A 0.51-mm field of an H&E-stained sentinel lymph node from a breast-cancer patient (whole-slide image), shown at about 10×.
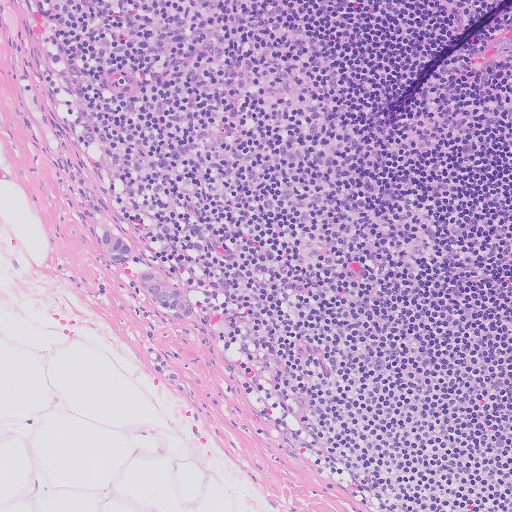
Boundaries of two metastatic tumour regions, simplified and listed clockwise, largest first: region 1: (136, 270), (151, 270), (159, 274), (190, 304), (193, 311), (191, 318), (185, 322), (178, 322), (160, 309), (152, 297), (134, 283), (132, 276); region 2: (107, 227), (128, 242), (132, 248), (132, 255), (130, 262), (116, 265), (106, 256), (97, 236), (100, 228).
Tumour covers under 5% of the frame.